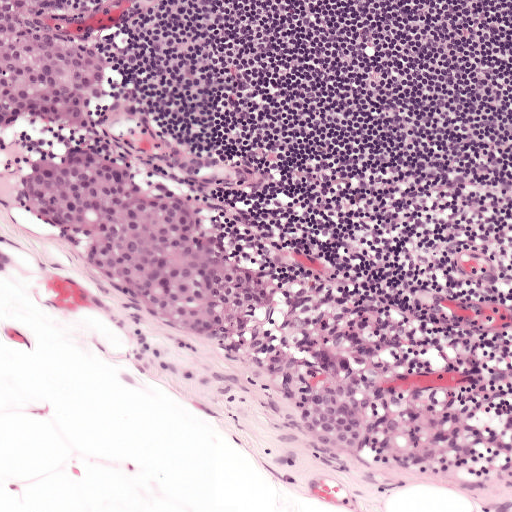
Lymph node section stained with H&E, from a whole-slide image of a breast-cancer sentinel node. Magnification about 10×, about 0.5 mm across the frame.
Three metastatic tumour regions, each outlined as a closed clockwise path in crop pixels (x, y), largest first: region 1: (91, 146), (141, 165), (209, 210), (270, 267), (280, 290), (269, 313), (228, 345), (204, 342), (111, 295), (18, 203), (17, 178), (36, 160); region 2: (0, 0), (68, 0), (98, 46), (104, 72), (100, 96), (89, 119), (69, 134), (43, 141), (0, 132); region 3: (344, 380), (366, 387), (377, 410), (372, 438), (354, 456), (329, 461), (306, 450), (297, 425), (301, 398), (319, 381).
Tumour covers about 20% of the frame.